Question: 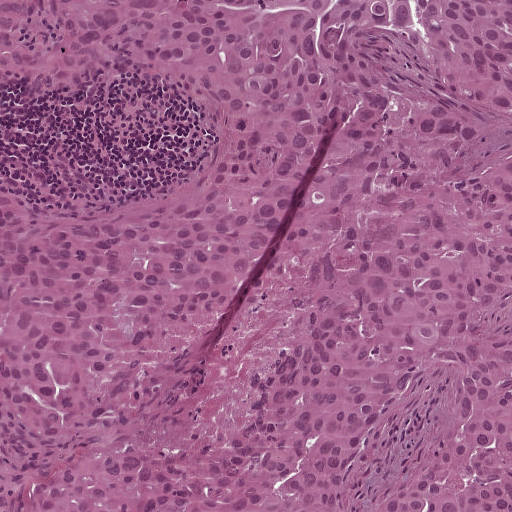
Lymph node section stained with H&E, from a whole-slide image of a breast-cancer sentinel node. Magnification about 10×, about 0.5 mm across the frame.
About how much of this crop is taken up by metastatic carcinoma?

Choices:
 (A) about 5% or less
 (B) none: no tumour is outlined
 (C) about 50% or more
 (D) about 25% to 45%
 (E) about 10% to 20%

Answer: (C) about 50% or more
About 90% of the field is tumour.
One metastatic tumour region; its boundary, reduced to 17 corners and listed clockwise: (0, 0), (511, 0), (511, 511), (382, 511), (421, 436), (422, 402), (372, 464), (355, 511), (0, 511), (0, 185), (72, 206), (142, 190), (199, 154), (197, 121), (142, 80), (77, 99), (0, 80).